Image:
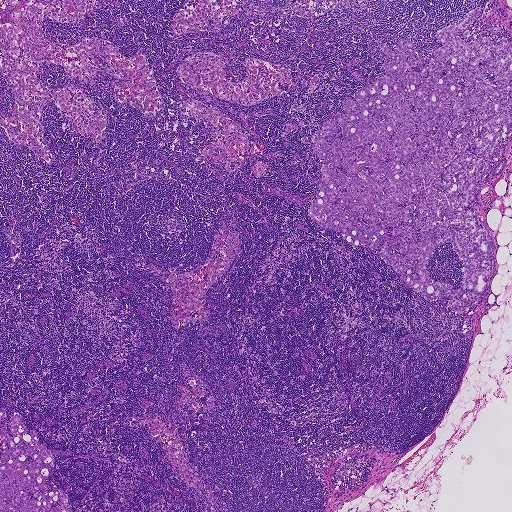
This is a crop of a whole-slide image: an H&E-stained breast-cancer sentinel lymph node section at roughly 2.5× magnification (the crop spans about 1.9 mm).
Question:
Describe where the metastatic carcinoma lies in this crop.
Answer:
Boundaries of three metastatic tumour regions, simplified and listed clockwise, largest first: region 1: (481, 6), (461, 39), (511, 41), (506, 160), (466, 208), (484, 210), (493, 247), (474, 315), (423, 298), (378, 249), (355, 248), (306, 214), (321, 165), (301, 138), (384, 72), (380, 41), (396, 52), (396, 39), (411, 40), (426, 60), (428, 46), (444, 45), (436, 31); region 2: (0, 408), (6, 410), (7, 415), (1, 428), (6, 424), (12, 437), (10, 418), (17, 412), (27, 428), (36, 429), (40, 442), (46, 447), (71, 451), (70, 455), (51, 454), (55, 466), (47, 482), (64, 491), (71, 511), (0, 511); region 3: (507, 192), (508, 203), (511, 208), (511, 219), (506, 216), (502, 216), (497, 209), (493, 208), (492, 203), (496, 199), (498, 195), (500, 197), (505, 197).
About 15% of the image area is annotated as tumour.